Image:
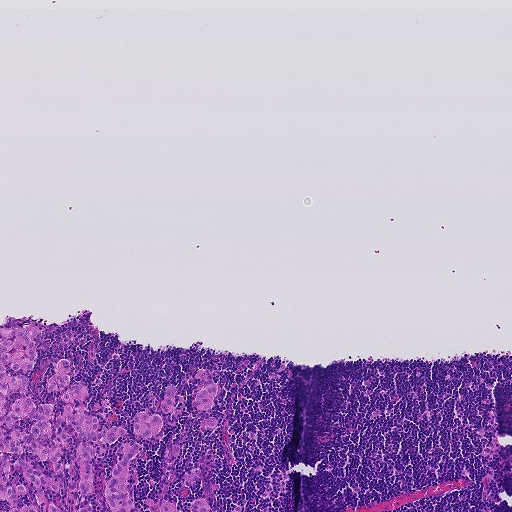
A 0.93-mm field of an H&E-stained sentinel lymph node from a breast-cancer patient (whole-slide image), shown at about 5×.
Question:
Trace the edge of each tumour region in this crop, as (x, y) pixel points.
Answer:
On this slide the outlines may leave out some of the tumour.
Boundaries of five metastatic tumour regions, simplified and listed clockwise, largest first: region 1: (0, 327), (41, 328), (26, 388), (34, 405), (50, 403), (50, 421), (57, 425), (67, 404), (62, 391), (45, 389), (62, 358), (70, 362), (68, 389), (76, 381), (90, 391), (75, 406), (97, 415), (98, 431), (126, 430), (112, 444), (93, 445), (89, 510), (0, 511); region 2: (176, 385), (171, 412), (162, 411), (158, 414), (163, 418), (164, 428), (158, 436), (139, 436), (136, 442), (142, 449), (128, 464), (130, 494), (141, 511), (111, 511), (104, 494), (104, 484), (118, 450), (135, 440), (134, 415), (142, 410), (150, 416), (157, 414), (166, 387); region 3: (210, 385), (218, 387), (217, 396), (213, 399), (212, 407), (203, 409), (195, 409), (193, 402), (196, 394), (202, 388); region 4: (167, 501), (175, 508), (182, 511), (151, 511), (147, 502), (154, 504); region 5: (202, 497), (209, 505), (210, 511), (190, 511), (193, 502).
The annotated tumour makes up about 5% of the crop.